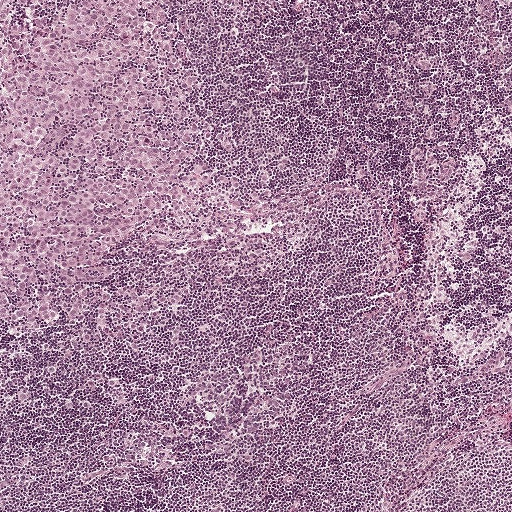
H&E-stained section of a sentinel lymph node (breast cancer), from a whole-slide image, viewed at about 5×: the field is about 1 mm across.
This field holds annotated metastatic tumour.
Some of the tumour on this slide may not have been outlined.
The outlined metastatic tumour's edge, as a closed clockwise path of 16 points: (0, 0), (240, 0), (184, 8), (170, 31), (189, 41), (226, 132), (268, 158), (274, 200), (250, 216), (119, 248), (110, 287), (196, 293), (165, 345), (95, 379), (90, 412), (2, 407).
About 30% of the image area is annotated as tumour.